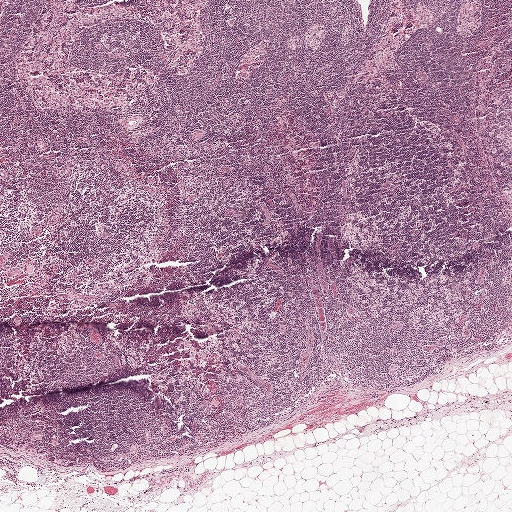
This is a crop of a whole-slide image: an H&E-stained breast-cancer sentinel lymph node section at roughly 2.5× magnification (the crop spans about 2.0 mm).
Question: Does this lymph node field contain metastatic tumour?
Answer: Yes.
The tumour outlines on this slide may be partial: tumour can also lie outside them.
Outlines of four tumour regions, largest first (closed clockwise paths, crop pixels): region 1: (511, 83), (511, 212), (503, 195), (489, 157), (491, 156), (486, 142), (487, 119), (499, 92); region 2: (134, 442), (137, 443), (138, 446), (138, 452), (137, 455), (129, 459), (117, 462), (113, 462), (103, 462), (98, 459), (102, 456), (118, 452), (126, 453), (129, 451), (132, 443); region 3: (25, 444), (34, 450), (38, 454), (45, 454), (46, 456), (45, 460), (34, 459), (16, 453), (14, 451), (14, 449), (19, 445); region 4: (325, 385), (326, 391), (318, 400), (314, 408), (307, 408), (306, 400), (312, 392), (319, 386).
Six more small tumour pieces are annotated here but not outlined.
The annotated tumour makes up under 5% of the crop.